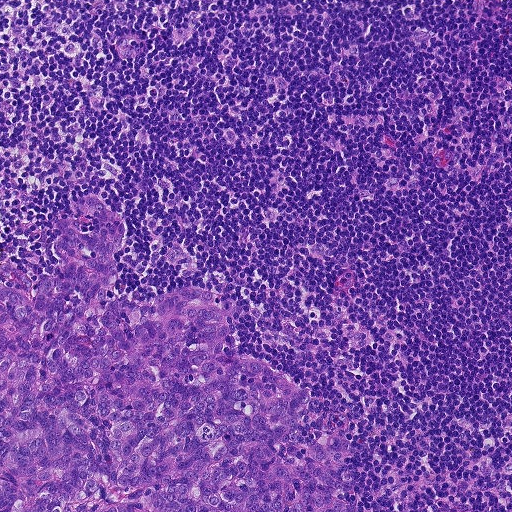
H&E-stained section of a sentinel lymph node (breast cancer), from a whole-slide image, viewed at about 10×: the field is about 0.46 mm across.
The outlined metastatic tumour's edge, as a closed clockwise path of 23 points: (94, 195), (127, 226), (115, 253), (117, 298), (198, 288), (241, 306), (232, 318), (239, 354), (318, 403), (296, 442), (350, 440), (339, 470), (354, 488), (336, 497), (361, 511), (0, 511), (0, 283), (34, 305), (40, 278), (62, 270), (54, 222), (76, 218), (74, 203).
The annotated tumour makes up about 25% of the crop.